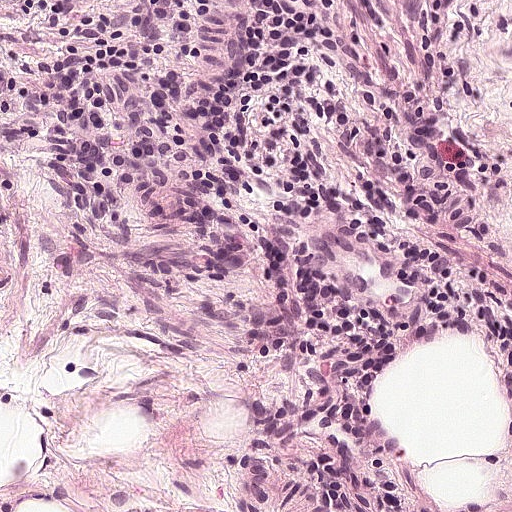
H&E-stained section of a sentinel lymph node (breast cancer), from a whole-slide image, viewed at about 20×: the field is about 0.25 mm across.